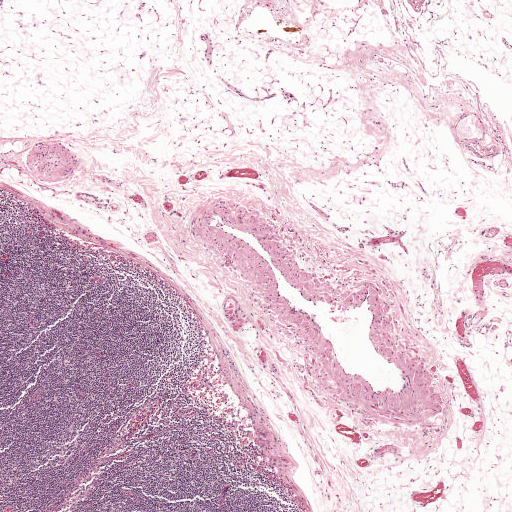
Lymph node section stained with H&E, from a whole-slide image of a breast-cancer sentinel node. Magnification about 2.5×, about 2.0 mm across the frame.